Image:
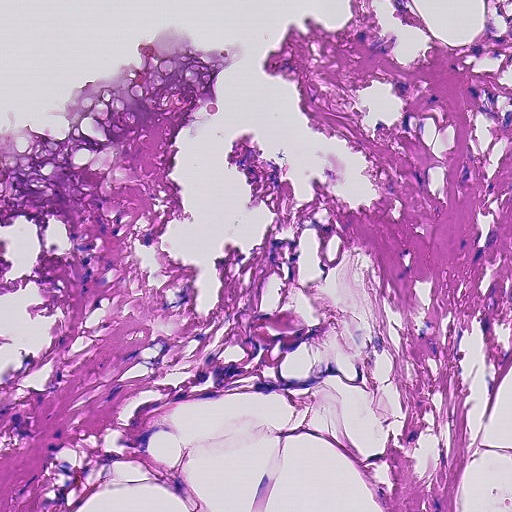
H&E-stained section of a sentinel lymph node (breast cancer), from a whole-slide image, viewed at about 20×: the field is about 0.23 mm across.
Question:
Does this lymph node field contain metastatic tumour?
Answer:
No, this field holds no outlined metastasis.